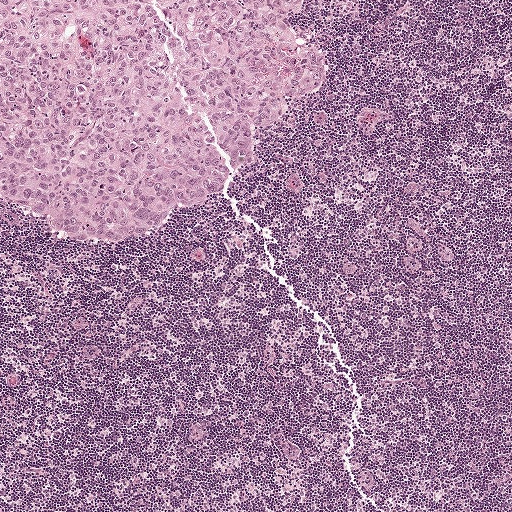
This is a crop of a whole-slide image: an H&E-stained breast-cancer sentinel lymph node section at roughly 5× magnification (the crop spans about 1 mm).
Question: Which parts of this field are metastatic tumour? Answer with the outline of each region, in pixels.
Answer: Metastatic tumour outline, simplified to 11 points and listed clockwise in crop pixels (x, y): (0, 0), (305, 0), (288, 22), (323, 60), (325, 78), (271, 124), (238, 177), (159, 233), (122, 247), (59, 242), (0, 210).
About 25% of the image area is annotated as tumour.